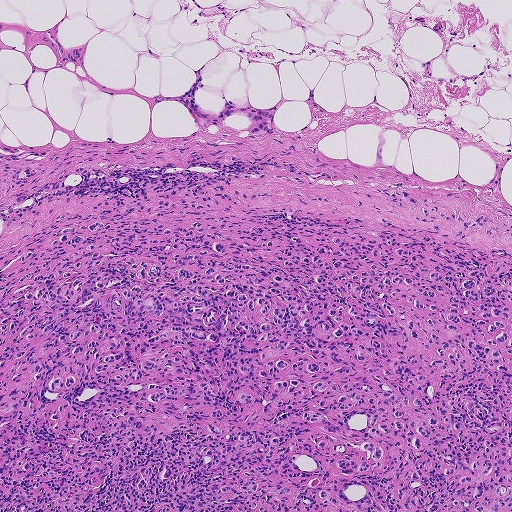
A 0.93-mm field of an H&E-stained sentinel lymph node from a breast-cancer patient (whole-slide image), shown at about 5×.
Metastatic tumour outline, simplified to 7 points and listed clockwise in crop pixels (x, y): (112, 214), (315, 218), (511, 258), (511, 511), (0, 511), (0, 255), (58, 223).
Tumour covers about 55% of the frame.